H&E-stained section of a sentinel lymph node (breast cancer), from a whole-slide image, viewed at about 10×: the field is about 0.5 mm across.
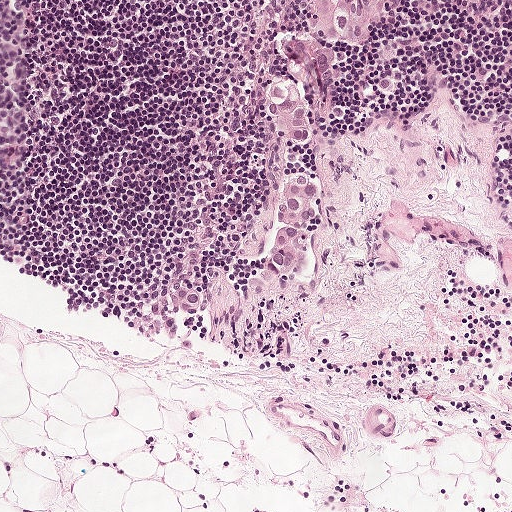
Question: Outline the metastatic carcinoma in this image, as closed paths of (x, y) pixel coordinates.
Answer: The outlined metastatic tumour's edge, as a closed clockwise path of 22 points: (312, 0), (387, 0), (372, 44), (338, 58), (342, 90), (334, 106), (318, 118), (302, 145), (286, 154), (288, 169), (315, 184), (313, 232), (296, 277), (278, 280), (270, 278), (264, 264), (275, 214), (265, 100), (273, 79), (289, 69), (282, 45), (305, 33).
The annotated tumour makes up about 5% of the crop.